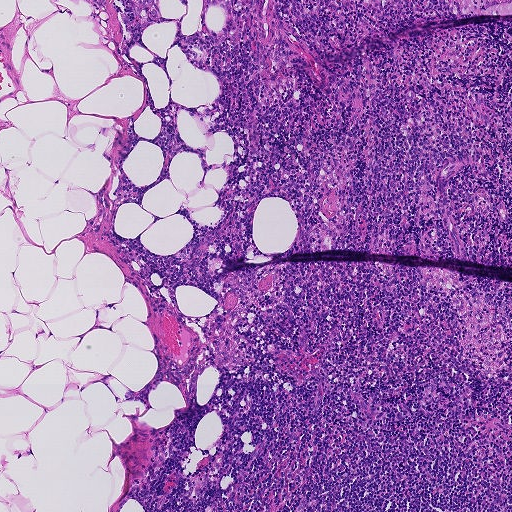
A 0.93-mm field of an H&E-stained sentinel lymph node from a breast-cancer patient (whole-slide image), shown at about 5×.
Outlines of four tumour regions, largest first (closed clockwise paths, crop pixels): region 1: (201, 0), (258, 0), (245, 22), (243, 39), (239, 43), (234, 43), (223, 31), (226, 15), (218, 8), (213, 6), (204, 14); region 2: (328, 0), (409, 0), (409, 7), (389, 7), (384, 9), (382, 19), (378, 22), (365, 14), (360, 6), (353, 13), (348, 14), (344, 17), (343, 27), (338, 27), (334, 18), (325, 14); region 3: (158, 0), (158, 12), (161, 18), (158, 23), (147, 25), (144, 28), (139, 26), (133, 10), (127, 1); region 4: (288, 0), (303, 0), (304, 6), (307, 10), (312, 12), (313, 17), (310, 20), (300, 22), (294, 22), (290, 13).
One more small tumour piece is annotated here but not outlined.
Under 5% of the image area is annotated as tumour.